Image:
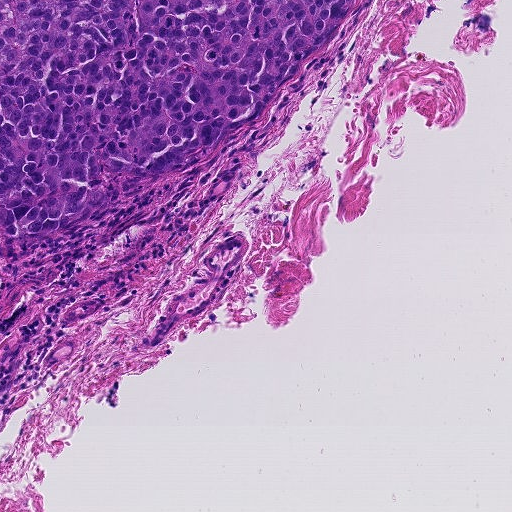
A 0.46-mm field of an H&E-stained sentinel lymph node from a breast-cancer patient (whole-slide image), shown at about 10×.
Question:
Is there metastatic carcinoma in this field?
Answer:
Yes.
One metastatic tumour region; its boundary, reduced to 8 corners and listed clockwise: (0, 0), (361, 0), (270, 107), (218, 149), (155, 176), (118, 179), (77, 230), (0, 226).
About 20% of the image area is annotated as tumour.